Question: 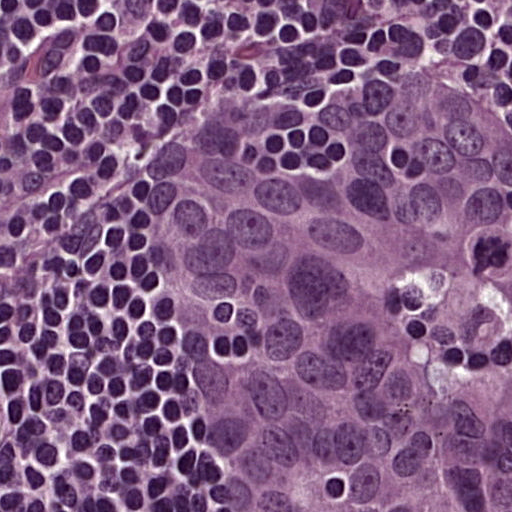
Which magnification is this H&E lymph node field most likely shown at?

Choices:
 (A) about 40×
 (B) about 20×
 (C) about 2.5×
 (D) about 10×
 (E) about 5×

Answer: (A) about 40×
H&E-stained section of a sentinel lymph node (breast cancer), from a whole-slide image, viewed at about 40×: the field is about 0.12 mm across.
Boundaries of two metastatic tumour regions, simplified and listed clockwise, largest first: region 1: (417, 41), (511, 96), (511, 511), (232, 511), (181, 433), (105, 187), (139, 148), (187, 124), (239, 131), (287, 114), (322, 76), (373, 69); region 2: (0, 359), (11, 374), (36, 468), (36, 511), (0, 511).
The annotated tumour makes up about 60% of the crop.